Image:
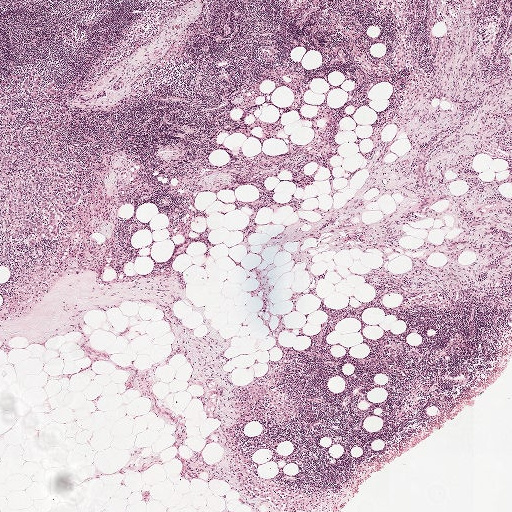
Lymph node section stained with H&E, from a whole-slide image of a breast-cancer sentinel node. Magnification about 2.5×, about 2.0 mm across the frame.
Question:
Where is the metastatic tumour in this field?
Answer:
One metastatic tumour region; its boundary, reduced to 21 corners and listed clockwise: (28, 74), (44, 77), (44, 92), (48, 83), (58, 80), (55, 88), (70, 90), (72, 123), (61, 150), (77, 188), (82, 184), (77, 203), (65, 207), (58, 236), (50, 238), (47, 232), (36, 247), (12, 242), (0, 224), (0, 86), (22, 86).
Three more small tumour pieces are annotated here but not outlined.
The annotated tumour makes up about 5% of the crop.